Image:
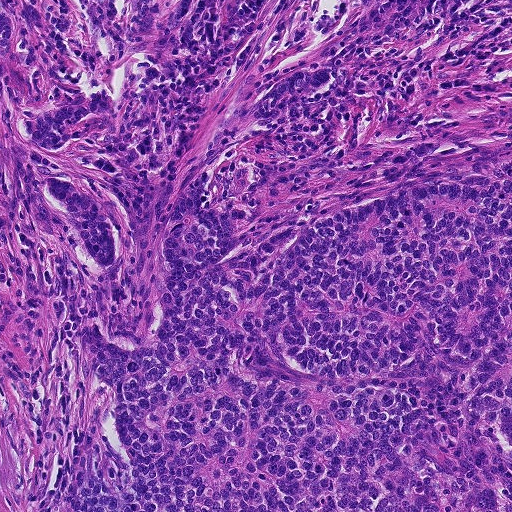
H&E-stained section of a sentinel lymph node (breast cancer), from a whole-slide image, viewed at about 10×: the field is about 0.46 mm across.
Question:
Describe where the metastatic carcinoma lies in this crop.
Answer:
Tumour region outline (a closed clockwise path, crop pixels): (0, 0), (297, 0), (250, 65), (363, 66), (276, 122), (244, 125), (224, 97), (200, 158), (206, 192), (251, 236), (511, 149), (511, 511), (55, 511), (76, 417), (60, 320), (77, 258), (52, 234), (0, 234).
Tumour covers about 75% of the frame.